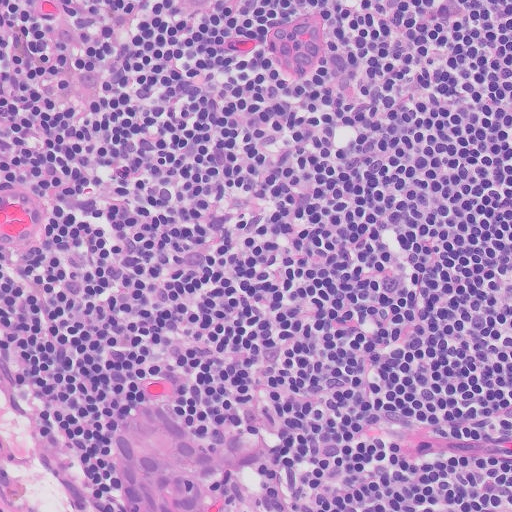
This is a crop of a whole-slide image: an H&E-stained breast-cancer sentinel lymph node section at roughly 20× magnification (the crop spans about 0.26 mm).
The outlined metastatic tumour's edge, as a closed clockwise path of 8 points: (160, 396), (208, 432), (226, 460), (226, 494), (217, 511), (106, 511), (108, 466), (130, 402).
The annotated tumour makes up about 5% of the crop.